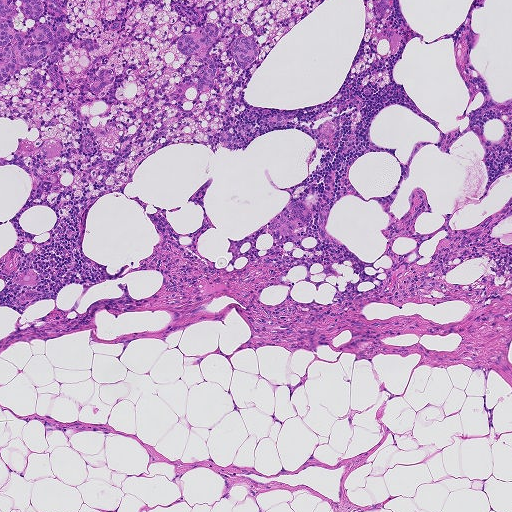
This is a crop of a whole-slide image: an H&E-stained breast-cancer sentinel lymph node section at roughly 5× magnification (the crop spans about 0.93 mm).
Question: Which parts of this field are metastatic tumour? Answer with the outline of each region, in pixels.
Answer: Boundaries of four metastatic tumour regions, simplified and listed clockwise, largest first: region 1: (0, 0), (59, 0), (61, 16), (46, 11), (38, 20), (100, 45), (88, 53), (63, 46), (61, 77), (75, 79), (104, 68), (115, 79), (97, 94), (85, 83), (61, 88), (50, 78), (34, 86), (30, 75), (46, 75), (48, 58), (0, 83); region 2: (211, 23), (217, 26), (219, 31), (218, 39), (210, 49), (210, 55), (219, 64), (219, 70), (212, 89), (206, 91), (200, 91), (196, 86), (202, 69), (201, 63), (195, 54), (184, 56), (178, 53), (176, 48), (180, 37), (192, 34), (205, 24); region 3: (298, 201), (309, 209), (310, 217), (309, 224), (298, 234), (283, 237), (273, 234), (268, 229), (274, 215), (291, 202); region 4: (250, 36), (258, 45), (253, 62), (243, 69), (237, 67), (234, 62), (231, 56), (230, 47), (233, 42), (238, 38).
The annotated tumour makes up about 5% of the crop.